Lymph node section stained with H&E, from a whole-slide image of a breast-cancer sentinel node. Magnification about 10×, about 0.46 mm across the frame.
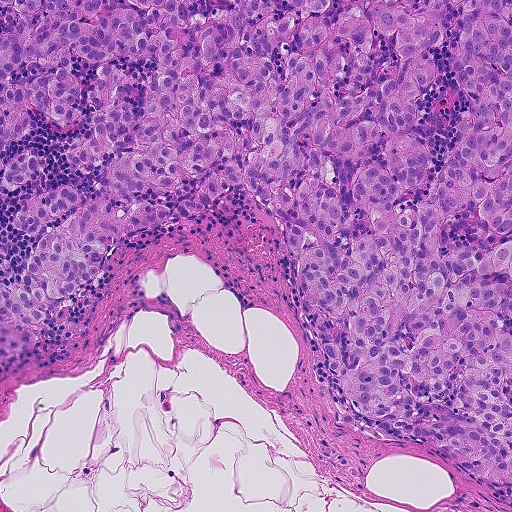
Metastatic tumour is annotated in this field.
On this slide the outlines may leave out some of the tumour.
Outlines of two tumour regions, largest first (closed clockwise paths, crop pixels): region 1: (0, 0), (511, 0), (511, 496), (348, 405), (288, 241), (237, 187), (133, 233), (0, 373), (0, 282), (18, 286), (46, 226), (18, 237), (18, 204), (71, 186), (82, 202), (102, 183), (100, 164), (71, 168), (63, 150), (93, 126), (30, 112), (27, 132), (0, 152); region 2: (22, 151), (40, 156), (44, 174), (27, 184), (9, 189), (0, 173), (0, 163), (1, 165), (6, 160).
About 60% of the image area is annotated as tumour.